H&E-stained section of a sentinel lymph node (breast cancer), from a whole-slide image, viewed at about 10×: the field is about 0.5 mm across.
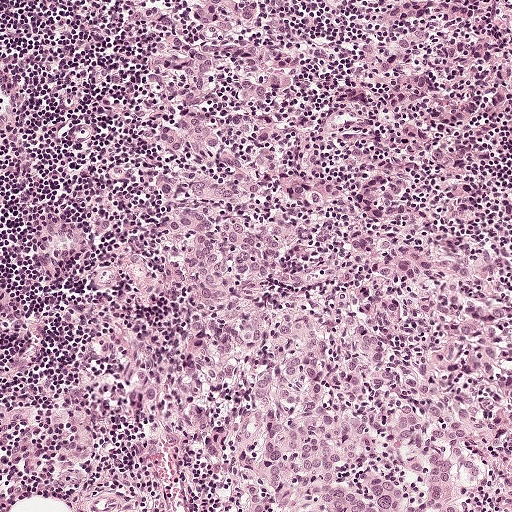
Metastatic tumour outline, simplified to 22 points and listed clockwise in crop pixels (x, y): (503, 0), (511, 114), (490, 148), (477, 210), (511, 264), (511, 432), (493, 434), (472, 511), (237, 511), (227, 482), (128, 383), (138, 342), (184, 325), (161, 257), (169, 154), (147, 91), (146, 35), (130, 20), (134, 10), (167, 11), (202, 39), (202, 1).
About 65% of this field is tumour.